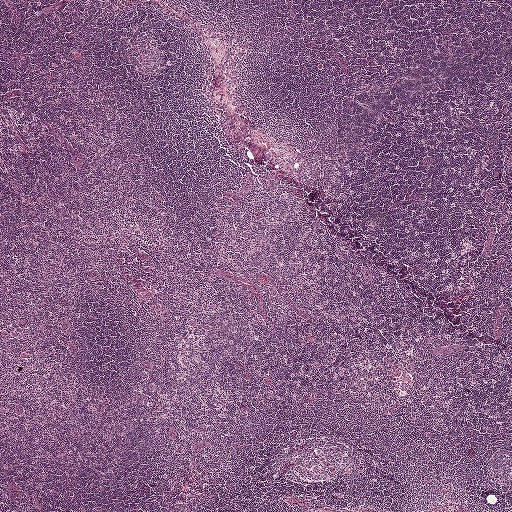
H&E-stained section of a sentinel lymph node (breast cancer), from a whole-slide image, viewed at about 2.5×: the field is about 2.0 mm across.